Image:
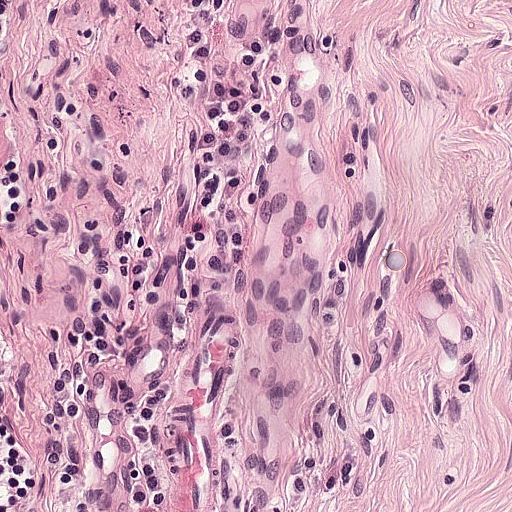
H&E-stained section of a sentinel lymph node (breast cancer), from a whole-slide image, viewed at about 20×: the field is about 0.25 mm across.
Question:
Is there metastatic carcinoma in this field?
Answer:
No. No metastatic tumour is outlined in this field.